Question: 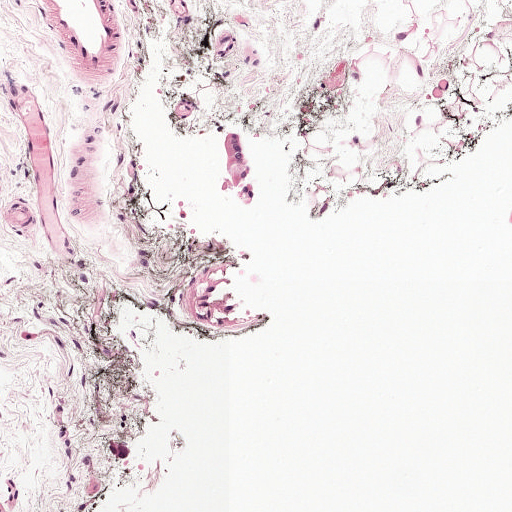
Which magnification is this H&E lymph node field most likely shown at?

Choices:
 (A) about 2.5×
 (B) about 5×
 (C) about 20×
 (D) about 10×
 (E) about 40×

Answer: (D) about 10×
Lymph node section stained with H&E, from a whole-slide image of a breast-cancer sentinel node. Magnification about 10×, about 0.5 mm across the frame.
The outlined metastatic tumour's edge, as a closed clockwise path of 10 points: (246, 128), (246, 148), (258, 186), (258, 205), (242, 208), (233, 196), (218, 194), (225, 171), (219, 138), (225, 132).
Under 5% of the image area is annotated as tumour.